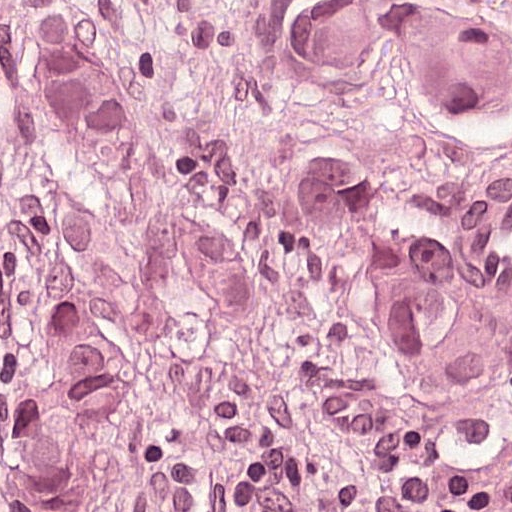
H&E-stained section of a sentinel lymph node (breast cancer), from a whole-slide image, viewed at about 40×: the field is about 0.12 mm across.
Boundaries of three metastatic tumour regions, simplified and listed clockwise, largest first: region 1: (82, 0), (126, 97), (177, 162), (242, 203), (249, 244), (246, 301), (197, 283), (176, 248), (130, 238), (126, 322), (142, 377), (121, 458), (87, 481), (87, 498), (0, 466), (0, 366), (38, 307), (30, 256), (58, 201), (42, 164), (93, 150), (70, 93), (22, 52), (21, 5); region 2: (313, 101), (372, 136), (395, 177), (450, 218), (485, 285), (479, 332), (487, 411), (460, 417), (436, 409), (391, 362), (362, 297), (352, 248), (276, 164), (287, 109); region 3: (243, 0), (511, 0), (511, 64), (506, 74), (462, 99), (424, 101), (371, 74), (340, 71), (306, 58), (246, 17), (240, 11).
About 40% of this field is tumour.